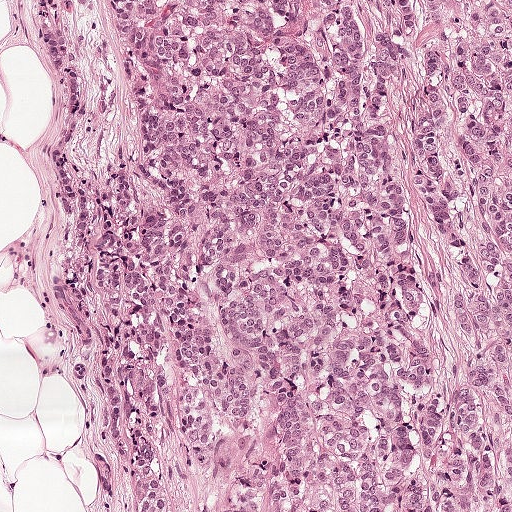
H&E-stained section of a sentinel lymph node (breast cancer), from a whole-slide image, viewed at about 10×: the field is about 0.5 mm across.
The outlined metastatic tumour's edge, as a closed clockwise path of 5 points: (511, 0), (511, 511), (126, 508), (54, 301), (54, 4).
Tumour covers about 85% of the frame.